Question: 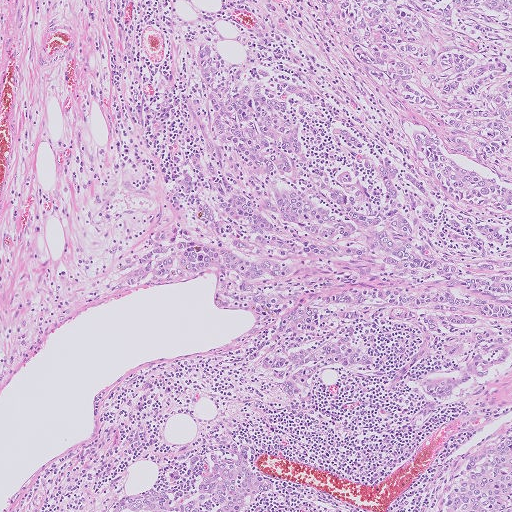
Which magnification is this H&E lymph node field most likely shown at?

Choices:
 (A) about 10×
 (B) about 2.5×
 (C) about 40×
 (D) about 5×
 (E) about 20×

Answer: (D) about 5×
Lymph node section stained with H&E, from a whole-slide image of a breast-cancer sentinel node. Magnification about 5×, about 1.0 mm across the frame.
The outlined metastatic tumour's edge, as a closed clockwise path of 17 points: (113, 0), (511, 0), (511, 511), (50, 511), (175, 383), (258, 342), (270, 303), (198, 273), (127, 291), (116, 259), (159, 243), (132, 235), (170, 221), (190, 230), (172, 183), (200, 152), (173, 125).
The annotated tumour makes up about 70% of the crop.
Question: 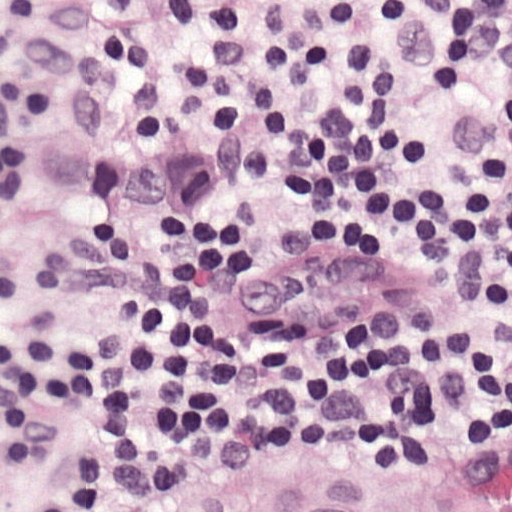
Which magnification is this H&E lymph node field most likely shown at?

Choices:
 (A) about 2.5×
 (B) about 40×
 (C) about 20×
 (D) about 5×
 (E) about 10×

Answer: (B) about 40×
This is a crop of a whole-slide image: an H&E-stained breast-cancer sentinel lymph node section at roughly 40× magnification (the crop spans about 0.12 mm).
Two metastatic tumour regions, each outlined as a closed clockwise path in crop pixels (x, y), largest first: region 1: (260, 427), (364, 431), (474, 463), (501, 449), (511, 455), (511, 511), (62, 511), (136, 456); region 2: (212, 130), (230, 194), (193, 209), (79, 209), (25, 159), (50, 131), (111, 157).
Tumour covers about 15% of the frame.
Question: 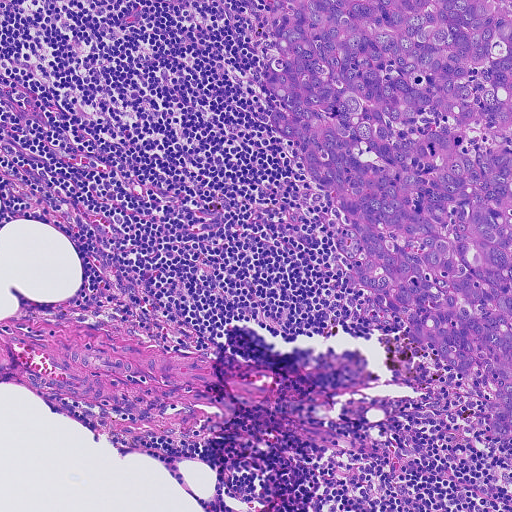
Which magnification is this H&E lymph node field most likely shown at?

Choices:
 (A) about 2.5×
 (B) about 5×
 (C) about 10×
 (D) about 40×
 (E) about 20×

Answer: (C) about 10×
This is a crop of a whole-slide image: an H&E-stained breast-cancer sentinel lymph node section at roughly 10× magnification (the crop spans about 0.46 mm).
One metastatic tumour region; its boundary, reduced to 15 corners and listed clockwise: (511, 0), (511, 434), (504, 439), (486, 425), (491, 370), (454, 369), (414, 343), (370, 291), (347, 282), (328, 193), (269, 120), (283, 107), (261, 66), (276, 42), (264, 1).
About 25% of the image area is annotated as tumour.
Question: 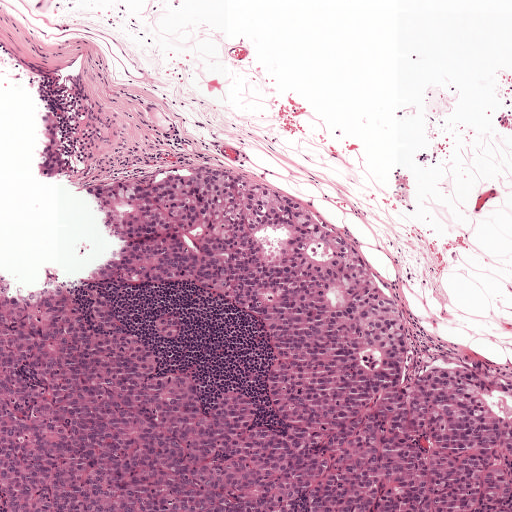
Which magnification is this H&E lymph node field most likely shown at?

Choices:
 (A) about 10×
 (B) about 40×
 (C) about 20×
 (D) about 5×
 (E) about 2.5×

Answer: (D) about 5×
Lymph node section stained with H&E, from a whole-slide image of a breast-cancer sentinel node. Magnification about 5×, about 1 mm across the frame.
Boundaries of two metastatic tumour regions, simplified and listed clockwise, largest first: region 1: (103, 178), (264, 180), (364, 254), (407, 384), (511, 369), (511, 511), (0, 511), (0, 267), (101, 291), (126, 330), (175, 311), (160, 374), (287, 428), (248, 315), (89, 286), (111, 250), (84, 186); region 2: (46, 111), (52, 111), (58, 120), (68, 149), (71, 169), (54, 177), (44, 178), (38, 170), (41, 119).
Tumour covers about 45% of the frame.